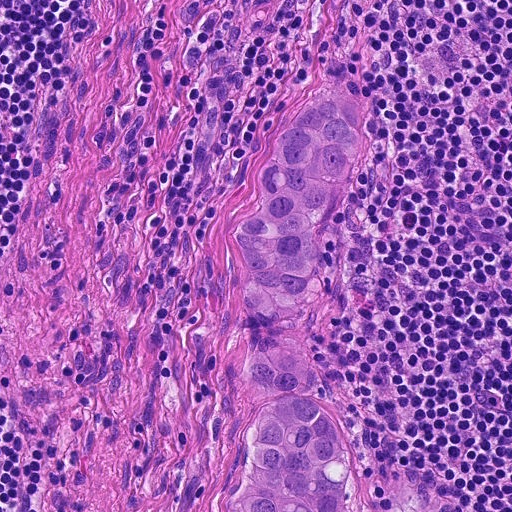
This is a crop of a whole-slide image: an H&E-stained breast-cancer sentinel lymph node section at roughly 20× magnification (the crop spans about 0.23 mm).
Tumour region outline (a closed clockwise path, crop pixels): (322, 95), (365, 111), (365, 158), (338, 212), (319, 232), (330, 276), (322, 322), (312, 334), (322, 388), (352, 424), (365, 511), (230, 511), (226, 483), (246, 442), (248, 396), (239, 256), (228, 222), (252, 204), (260, 162).
About 15% of the image area is annotated as tumour.